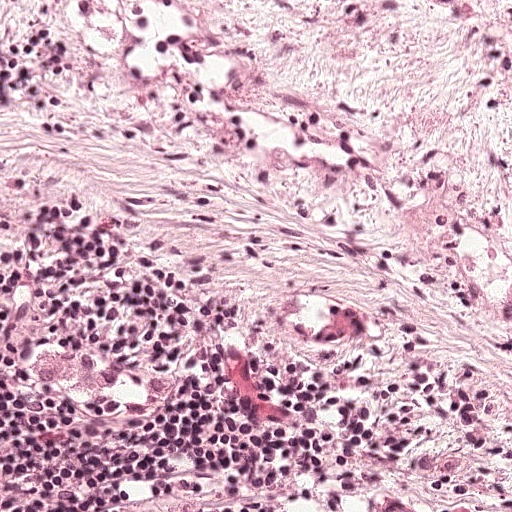
This is a crop of a whole-slide image: an H&E-stained breast-cancer sentinel lymph node section at roughly 20× magnification (the crop spans about 0.25 mm).